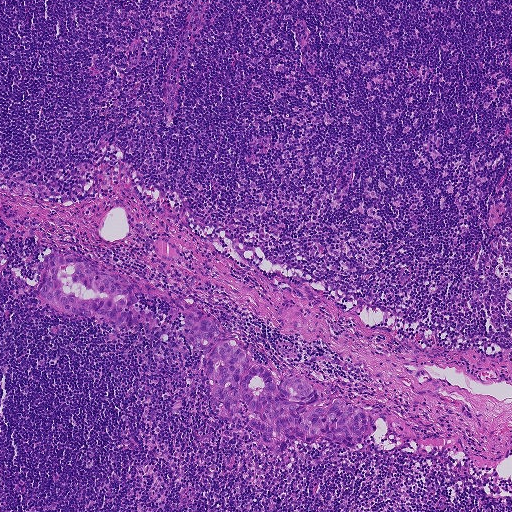
This is a crop of a whole-slide image: an H&E-stained breast-cancer sentinel lymph node section at roughly 5× magnification (the crop spans about 0.93 mm).
Metastatic tumour outline, simplified to 40 points and listed clockwise in crop pixels (x, y): (52, 252), (76, 252), (173, 292), (199, 318), (219, 320), (248, 362), (270, 371), (277, 388), (287, 377), (305, 377), (324, 405), (342, 399), (367, 414), (372, 440), (358, 449), (299, 441), (284, 454), (253, 446), (262, 433), (248, 426), (246, 407), (240, 402), (235, 418), (226, 419), (212, 407), (204, 352), (185, 340), (183, 318), (178, 312), (170, 318), (161, 297), (136, 297), (135, 306), (152, 315), (153, 333), (141, 323), (116, 327), (46, 303), (37, 288), (42, 261).
The annotated tumour makes up about 5% of the crop.